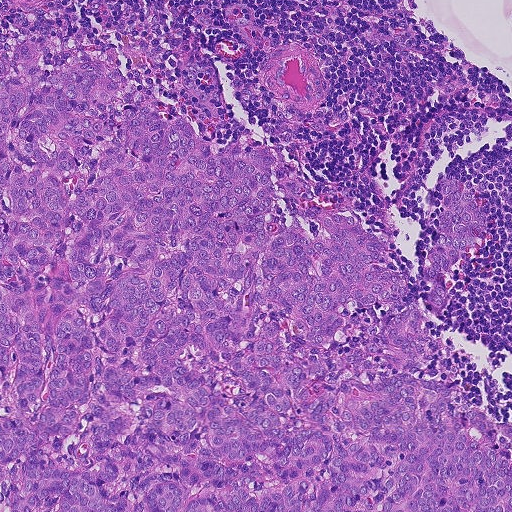
Lymph node section stained with H&E, from a whole-slide image of a breast-cancer sentinel node. Magnification about 10×, about 0.46 mm across the frame.
Question: Describe where the metastatic carcinoma lies in this crop.
Answer: Metastatic tumour outline, simplified to 24 points and listed clockwise in crop pixels (x, y): (190, 31), (218, 74), (226, 124), (212, 145), (243, 136), (276, 146), (313, 182), (347, 188), (370, 234), (402, 226), (390, 267), (415, 304), (438, 237), (434, 186), (441, 171), (473, 186), (490, 228), (426, 321), (451, 382), (511, 424), (511, 511), (0, 511), (0, 33), (92, 51).
About 70% of the image area is annotated as tumour.